Question: 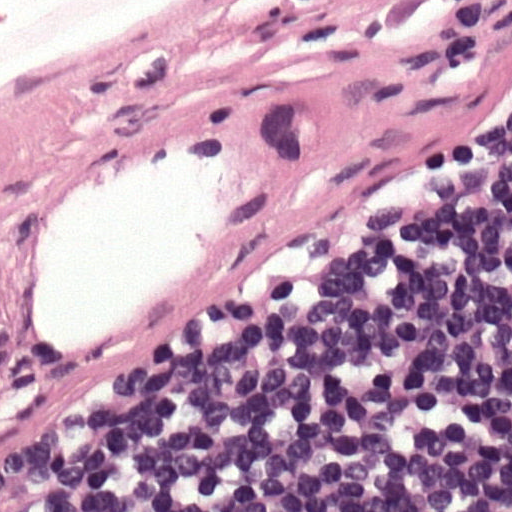
About what magnification does this crop show?

Choices:
 (A) about 20×
 (B) about 40×
 (C) about 10×
 (D) about 5×
 (E) about 2.5×

Answer: (B) about 40×
A 0.12-mm field of an H&E-stained sentinel lymph node from a breast-cancer patient (whole-slide image), shown at about 40×.
Tumour region outline (a closed clockwise path, crop pixels): (0, 267), (12, 277), (1, 399), (0, 399).
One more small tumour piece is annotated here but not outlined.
Tumour covers under 5% of the frame.